Question: 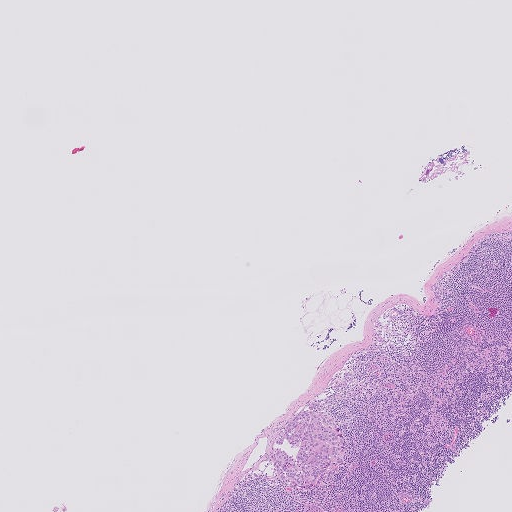
About what magnification does this crop show?

Choices:
 (A) about 5×
 (B) about 40×
 (C) about 10×
 (D) about 20×
 (E) about 2.5×

Answer: (E) about 2.5×
This is a crop of a whole-slide image: an H&E-stained breast-cancer sentinel lymph node section at roughly 2.5× magnification (the crop spans about 2.0 mm).
One metastatic tumour region; its boundary, reduced to 12 corners and listed clockwise: (320, 402), (322, 408), (335, 419), (343, 441), (341, 464), (331, 479), (311, 490), (282, 483), (273, 468), (274, 444), (279, 433), (304, 406).
Under 5% of this field is tumour.